Question: 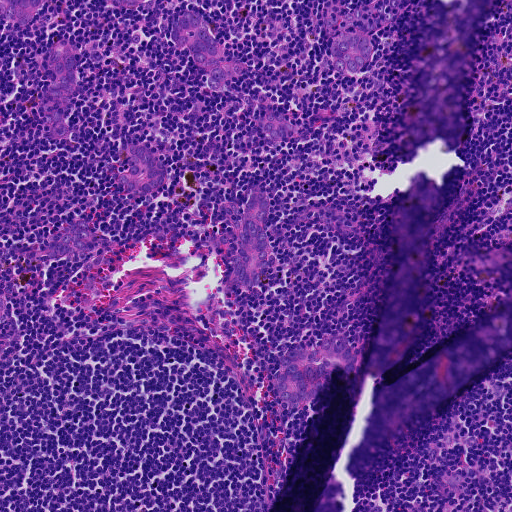
At roughly what magnification is this field shown?

Choices:
 (A) about 40×
 (B) about 10×
 (C) about 20×
 (D) about 2.5×
 (E) about 5×

Answer: (B) about 10×
H&E-stained section of a sentinel lymph node (breast cancer), from a whole-slide image, viewed at about 10×: the field is about 0.46 mm across.
Outlines of the eight largest metastatic tumour regions, each a closed clockwise path in crop pixels (x, y), largest first: region 1: (337, 334), (358, 356), (358, 366), (352, 374), (340, 373), (332, 378), (322, 396), (304, 407), (294, 408), (285, 406), (278, 399), (275, 378), (280, 360), (287, 352), (296, 349), (310, 348); region 2: (262, 188), (270, 198), (266, 227), (266, 237), (273, 257), (272, 267), (263, 286), (244, 291), (236, 286), (232, 277), (229, 246), (217, 244), (220, 233), (224, 229), (232, 236), (234, 252), (247, 220), (246, 200), (252, 191); region 3: (191, 11), (208, 22), (213, 31), (217, 52), (222, 60), (245, 63), (245, 72), (228, 80), (222, 88), (212, 90), (207, 82), (208, 72), (195, 63), (185, 46), (180, 49), (172, 43), (170, 33), (172, 24), (180, 12); region 4: (59, 40), (70, 40), (77, 47), (78, 86), (67, 114), (70, 133), (60, 138), (51, 134), (40, 107), (40, 97), (54, 82), (48, 55), (51, 46); region 5: (137, 144), (146, 146), (163, 161), (166, 181), (151, 192), (140, 193), (119, 186), (120, 176), (128, 171), (134, 162), (126, 156), (128, 146); region 6: (350, 27), (371, 37), (370, 55), (366, 65), (360, 72), (346, 75), (336, 72), (332, 62), (326, 54), (329, 44), (341, 29); region 7: (79, 219), (88, 223), (94, 232), (95, 244), (88, 252), (69, 255), (54, 260), (46, 254), (54, 236), (70, 223); region 8: (3, 0), (41, 0), (41, 5), (31, 22), (22, 24), (12, 22), (4, 16).
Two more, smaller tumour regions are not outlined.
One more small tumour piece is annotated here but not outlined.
The annotated tumour makes up about 5% of the crop.
Question: 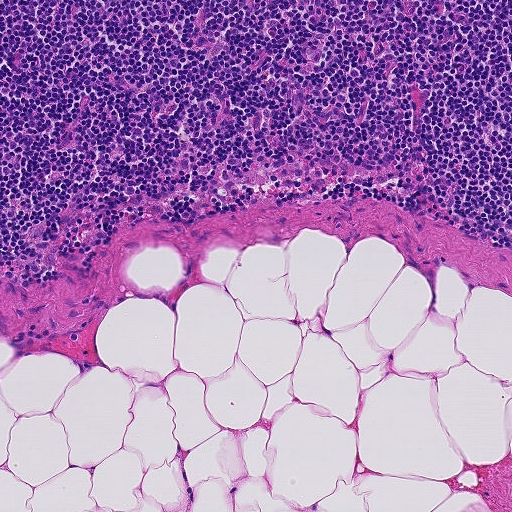
At roughly what magnification is this field shown?

Choices:
 (A) about 20×
 (B) about 5×
 (C) about 40×
 (D) about 2.5×
 (E) about 10×

Answer: (E) about 10×
This is a crop of a whole-slide image: an H&E-stained breast-cancer sentinel lymph node section at roughly 10× magnification (the crop spans about 0.46 mm).
Question: 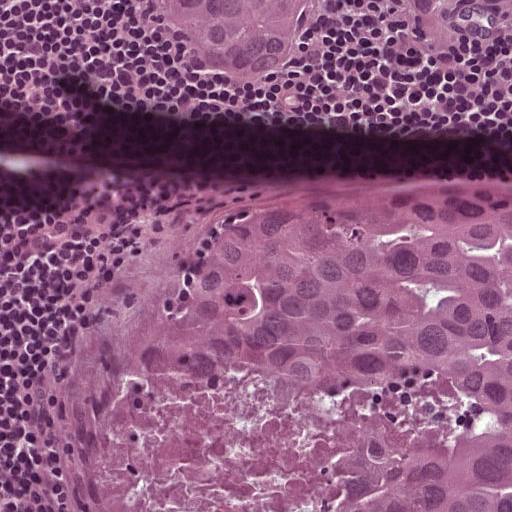
At roughly what magnification is this field shown?

Choices:
 (A) about 10×
 (B) about 40×
 (C) about 5×
 (D) about 20×
 (E) about 2.5×

Answer: (D) about 20×
Lymph node section stained with H&E, from a whole-slide image of a breast-cancer sentinel node. Magnification about 20×, about 0.25 mm across the frame.
Three metastatic tumour regions, each outlined as a closed clockwise path in crop pixels (x, y), largest first: region 1: (298, 187), (511, 188), (511, 511), (94, 511), (62, 444), (60, 366), (155, 248); region 2: (143, 0), (344, 0), (268, 100), (202, 84), (148, 40); region 3: (361, 0), (511, 0), (511, 9), (471, 10), (407, 32).
The annotated tumour makes up about 55% of the crop.
Question: 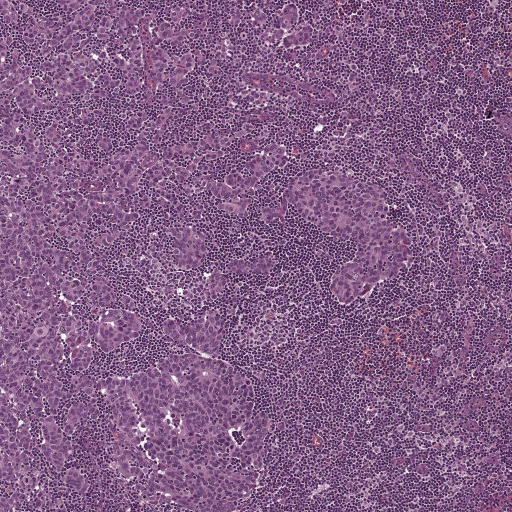
At roughly what magnification is this field shown?

Choices:
 (A) about 10×
 (B) about 5×
 (C) about 40×
 (D) about 20×
 (E) about 2.5×

Answer: (B) about 5×
Lymph node section stained with H&E, from a whole-slide image of a breast-cancer sentinel node. Magnification about 5×, about 1 mm across the frame.
One metastatic tumour region; its boundary, reduced to 39 corners and listed clockwise: (0, 0), (297, 5), (311, 45), (195, 30), (262, 98), (204, 94), (186, 132), (252, 124), (226, 164), (276, 140), (286, 175), (379, 184), (412, 234), (403, 276), (349, 317), (326, 284), (351, 241), (292, 216), (209, 223), (191, 275), (161, 215), (108, 250), (141, 338), (90, 372), (176, 350), (159, 328), (200, 320), (222, 256), (285, 253), (210, 301), (223, 358), (266, 392), (266, 461), (235, 511), (166, 511), (122, 488), (92, 431), (94, 486), (0, 511).
About 50% of this field is tumour.